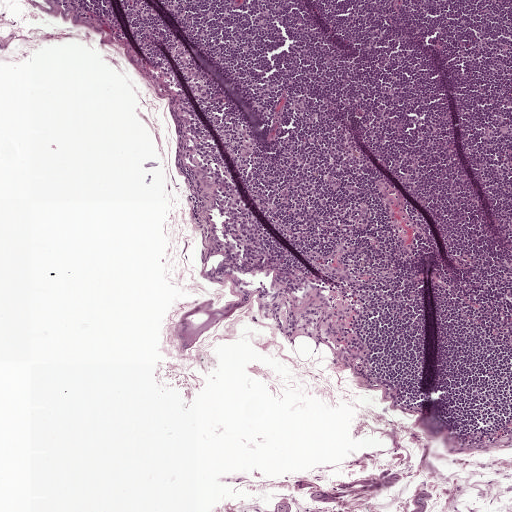
This is a crop of a whole-slide image: an H&E-stained breast-cancer sentinel lymph node section at roughly 5× magnification (the crop spans about 1 mm).